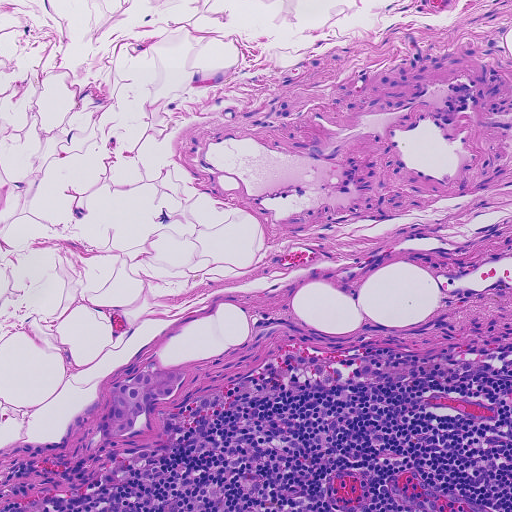
Lymph node section stained with H&E, from a whole-slide image of a breast-cancer sentinel node. Magnification about 10×, about 0.46 mm across the frame.
One metastatic tumour region; its boundary, reduced to 17 corners and listed clockwise: (162, 367), (188, 371), (186, 381), (178, 384), (175, 395), (168, 400), (159, 400), (150, 406), (132, 431), (108, 439), (99, 437), (96, 432), (95, 422), (107, 396), (108, 383), (134, 377), (140, 371).
Tumour covers under 5% of the frame.